H&E-stained section of a sentinel lymph node (breast cancer), from a whole-slide image, viewed at about 2.5×: the field is about 1.9 mm across.
Question: 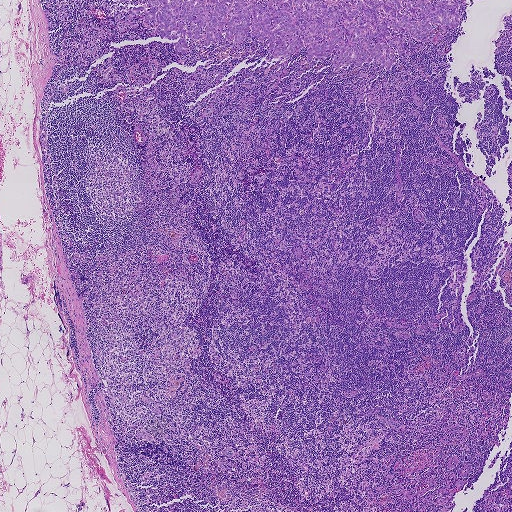
What fraction of the image area is metastatic tumour?

Choices:
 (A) about 50% or more
 (B) about 10% to 20%
 (C) about 5% or less
 (D) none: no tumour is outlined
 (E) about 25% to 45%

Answer: (C) about 5% or less
About 5% of the field is tumour.
Tumour region outline (a closed clockwise path, crop pixels): (465, 0), (453, 30), (434, 43), (411, 37), (410, 49), (408, 38), (387, 73), (351, 64), (341, 76), (329, 56), (295, 78), (308, 45), (266, 94), (277, 58), (241, 56), (222, 37), (204, 51), (190, 44), (183, 62), (142, 18), (118, 32), (116, 16), (129, 9), (120, 2).